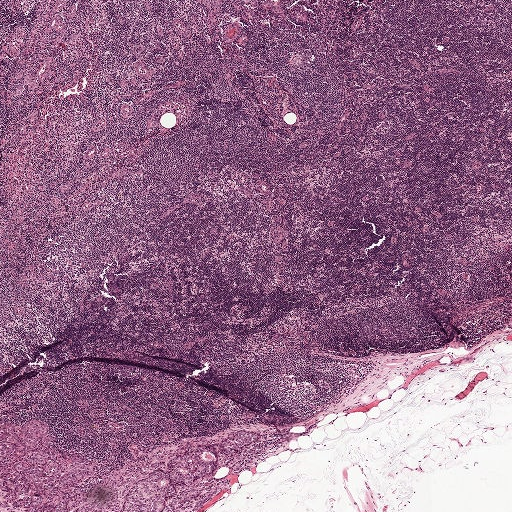
H&E-stained section of a sentinel lymph node (breast cancer), from a whole-slide image, viewed at about 2.5×: the field is about 2.0 mm across.
Tumour region outline (a closed clockwise path, crop pixels): (44, 422), (61, 447), (96, 464), (81, 490), (134, 464), (166, 464), (188, 445), (213, 446), (219, 466), (230, 457), (222, 438), (234, 430), (258, 433), (264, 450), (248, 457), (236, 474), (215, 470), (213, 477), (230, 486), (198, 511), (0, 511), (0, 423).
Tumour covers about 5% of the frame.